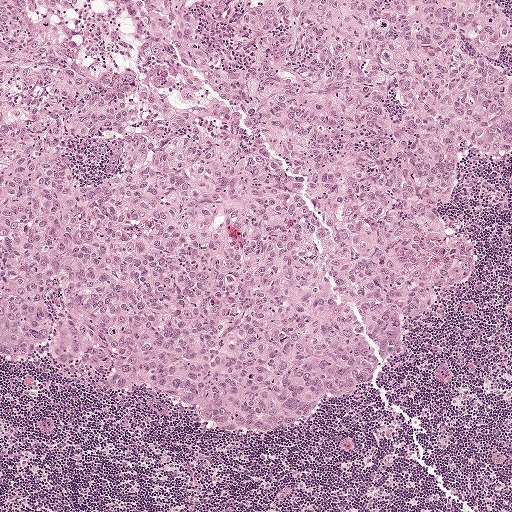
A 1-mm field of an H&E-stained sentinel lymph node from a breast-cancer patient (whole-slide image), shown at about 5×.
Question: Is any metastatic breast cancer visible in this crop?
Answer: Yes.
The outlined metastatic tumour's edge, as a closed clockwise path of 21 points: (0, 0), (483, 0), (510, 20), (510, 46), (489, 65), (511, 79), (511, 150), (494, 158), (462, 149), (454, 194), (436, 208), (476, 263), (420, 314), (387, 367), (308, 423), (271, 437), (208, 432), (140, 396), (105, 399), (54, 359), (1, 368).
The annotated tumour makes up about 70% of the crop.